H&E-stained section of a sentinel lymph node (breast cancer), from a whole-slide image, viewed at about 20×: the field is about 0.23 mm across.
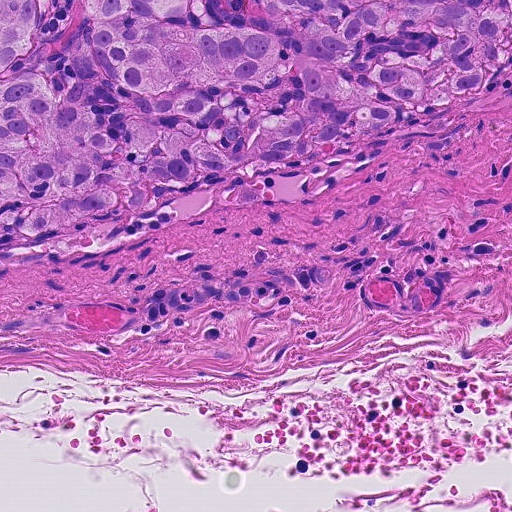
Question: Where is the metastatic tumour in this field? Give each region's outline as (x, y) pixel points.
Answer: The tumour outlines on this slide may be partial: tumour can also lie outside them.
The outlined metastatic tumour's edge, as a closed clockwise path of 8 points: (0, 0), (511, 0), (511, 50), (482, 90), (410, 132), (210, 192), (136, 228), (0, 252).
The annotated tumour makes up about 35% of the crop.